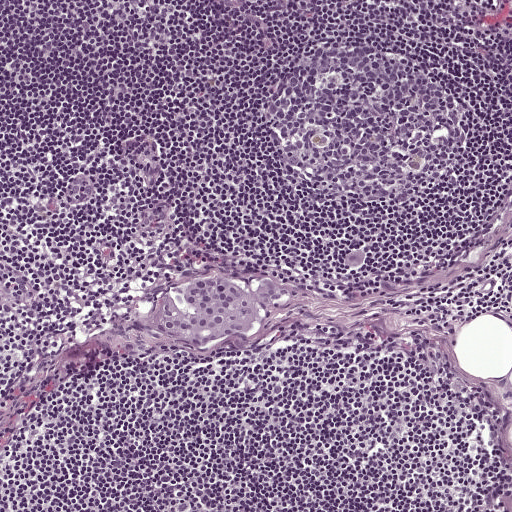
A 0.5-mm field of an H&E-stained sentinel lymph node from a breast-cancer patient (whole-slide image), shown at about 10×.
Tumour region outline (a closed clockwise path, crop pixels): (203, 278), (240, 283), (271, 278), (297, 289), (300, 297), (279, 314), (258, 324), (252, 337), (222, 339), (196, 350), (129, 328), (130, 322), (168, 290).
Tumour covers about 5% of the frame.